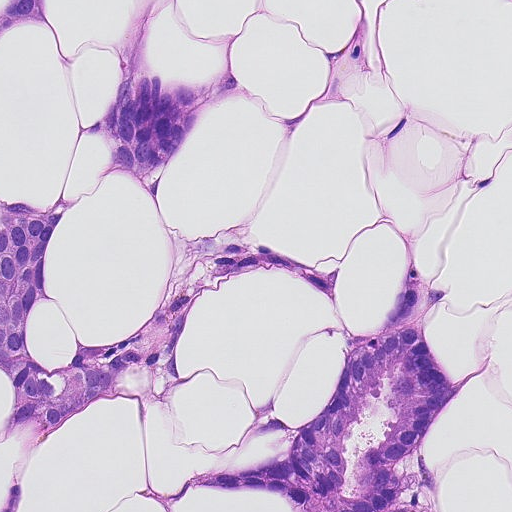
Lymph node section stained with H&E, from a whole-slide image of a breast-cancer sentinel node. Magnification about 20×, about 0.23 mm across the frame.
Two metastatic tumour regions, each outlined as a closed clockwise path in crop pixels (x, y), largest first: region 1: (5, 0), (50, 0), (86, 126), (122, 38), (162, 78), (232, 72), (245, 90), (198, 116), (161, 201), (102, 146), (76, 149), (50, 301), (27, 315), (34, 368), (68, 336), (144, 322), (165, 226), (240, 222), (342, 277), (349, 330), (377, 328), (405, 257), (448, 297), (426, 312), (428, 340), (461, 392), (407, 452), (445, 511), (289, 511), (168, 481), (274, 455), (331, 394), (332, 311), (265, 272), (193, 305), (178, 392), (94, 404), (34, 456), (0, 375); region 2: (18, 474), (20, 501), (18, 511), (0, 511), (0, 503).
The annotated tumour makes up about 30% of the crop.